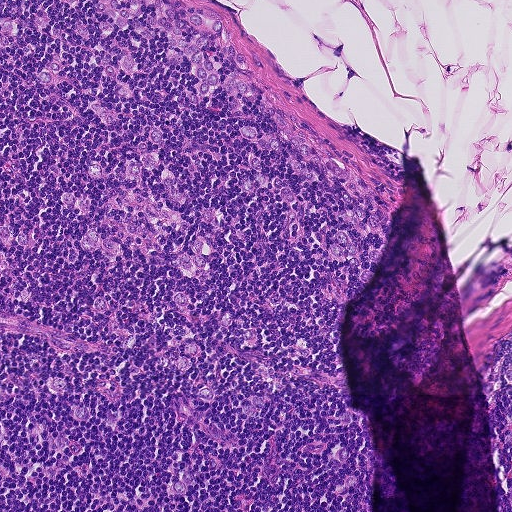
Lymph node section stained with H&E, from a whole-slide image of a breast-cancer sentinel node. Magnification about 10×, about 0.46 mm across the frame.
Metastatic tumour is annotated in this field.
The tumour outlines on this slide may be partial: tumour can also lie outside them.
Tumour region outline (a closed clockwise path, crop pixels): (0, 0), (185, 0), (220, 18), (286, 99), (398, 195), (406, 152), (413, 150), (437, 208), (480, 364), (510, 335), (511, 511), (500, 511), (486, 406), (412, 153), (384, 253), (342, 320), (350, 400), (370, 410), (373, 511), (0, 511).
About 70% of the image area is annotated as tumour.